Lymph node section stained with H&E, from a whole-slide image of a breast-cancer sentinel node. Magnification about 10×, about 0.5 mm across the frame.
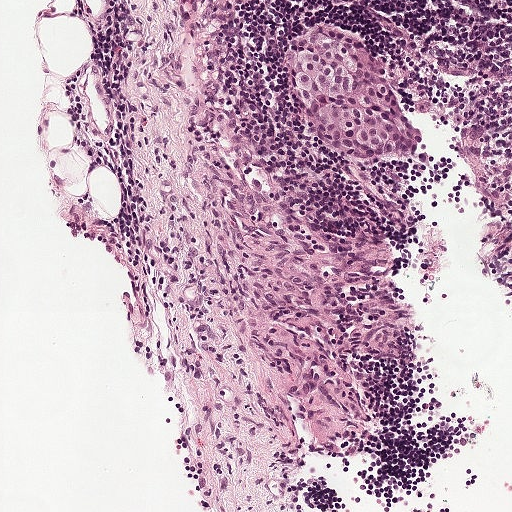
Metastatic tumour outline, simplified to 12 points and listed clockwise in crop pixels (x, y): (334, 22), (377, 56), (409, 118), (430, 140), (427, 160), (410, 166), (363, 166), (313, 139), (302, 116), (300, 92), (283, 56), (289, 44).
The annotated tumour makes up about 5% of the crop.